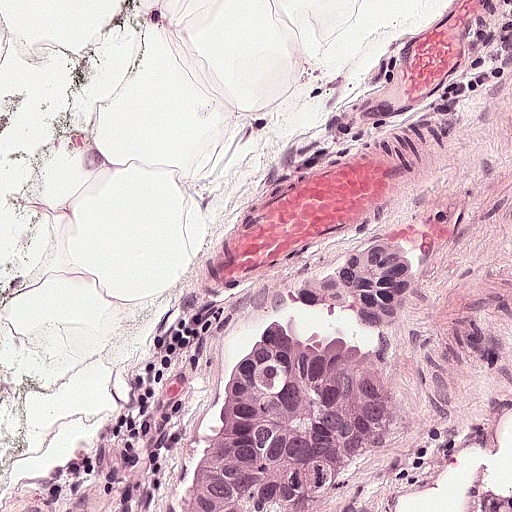
H&E-stained section of a sentinel lymph node (breast cancer), from a whole-slide image, viewed at about 20×: the field is about 0.25 mm across.
Metastatic tumour outline, simplified to 12 points and listed clockwise in crop pixels (x, y): (404, 230), (421, 236), (420, 295), (409, 324), (416, 400), (396, 454), (324, 511), (187, 511), (212, 412), (254, 312), (266, 295), (357, 243).
About 15% of this field is tumour.